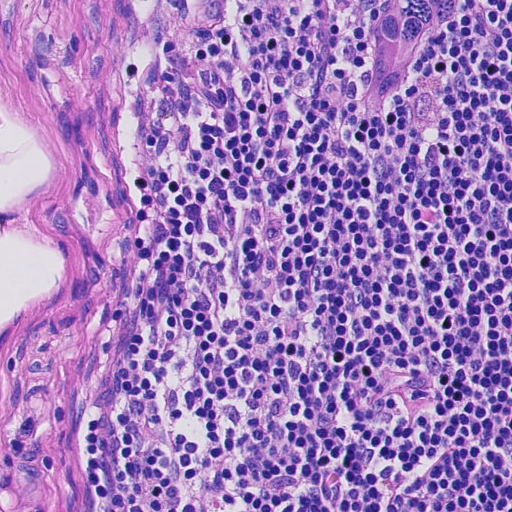
This is a crop of a whole-slide image: an H&E-stained breast-cancer sentinel lymph node section at roughly 20× magnification (the crop spans about 0.23 mm).
The outlined metastatic tumour's edge, as a closed clockwise path of 6 points: (371, 0), (460, 0), (456, 18), (401, 94), (368, 111), (365, 26).
About 5% of this field is tumour.